Question: 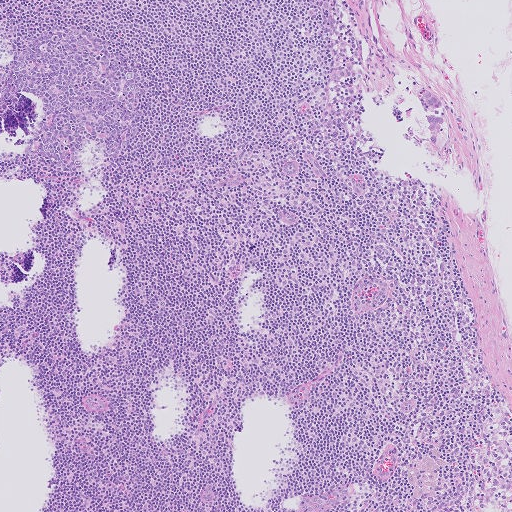
Lymph node section stained with H&E, from a whole-slide image of a breast-cancer sentinel node. Magnification about 5×, about 1.0 mm across the frame.
About how much of this crop is taken up by metastatic carcinoma?

Choices:
 (A) about 25% to 45%
 (B) about 10% to 20%
 (C) none: no tumour is outlined
 (D) about 5% or less
 (E) about 50% or more

Answer: (D) about 5% or less
Under 5% of the field is tumour.
Outlines of two tumour regions, largest first (closed clockwise paths, crop pixels): region 1: (427, 116), (441, 116), (443, 118), (443, 122), (440, 124), (439, 131), (437, 134), (436, 143), (432, 142), (430, 139), (428, 129), (428, 122), (426, 119); region 2: (421, 90), (428, 90), (437, 98), (442, 105), (438, 109), (439, 114), (435, 114), (433, 109), (429, 109), (422, 97).